Question: 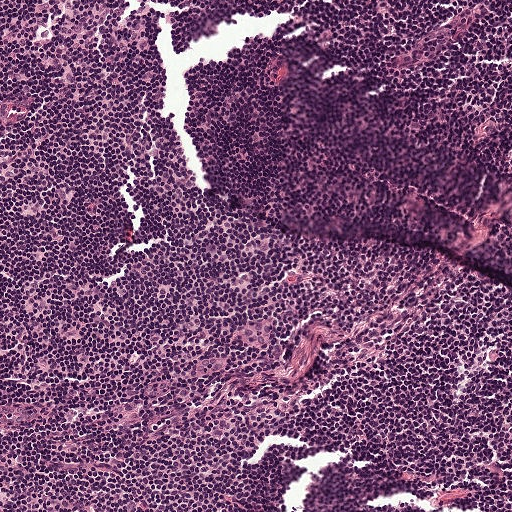
Which magnification is this H&E lymph node field most likely shown at?

Choices:
 (A) about 2.5×
 (B) about 10×
 (C) about 40×
 (D) about 20×
 (E) about 5×

Answer: (B) about 10×
This is a crop of a whole-slide image: an H&E-stained breast-cancer sentinel lymph node section at roughly 10× magnification (the crop spans about 0.5 mm).